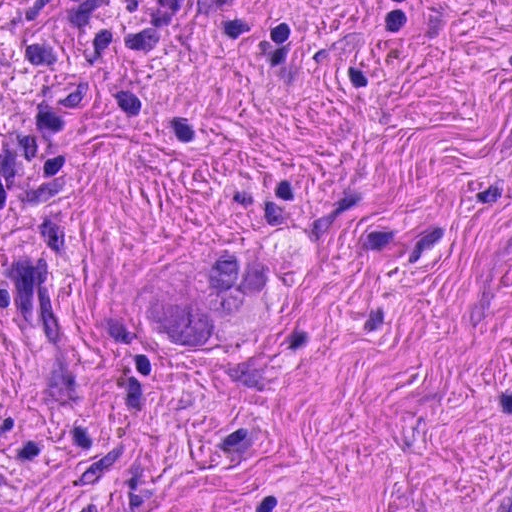
A 0.12-mm field of an H&E-stained sentinel lymph node from a breast-cancer patient (whole-slide image), shown at about 40×.
This field holds annotated metastatic tumour.
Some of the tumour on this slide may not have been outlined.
Outlines of two tumour regions, largest first (closed clockwise paths, crop pixels): region 1: (276, 219), (310, 227), (324, 265), (292, 314), (243, 353), (187, 355), (134, 341), (123, 285), (222, 232); region 2: (0, 0), (20, 0), (32, 55), (18, 134), (0, 200).
The annotated tumour makes up about 10% of the crop.